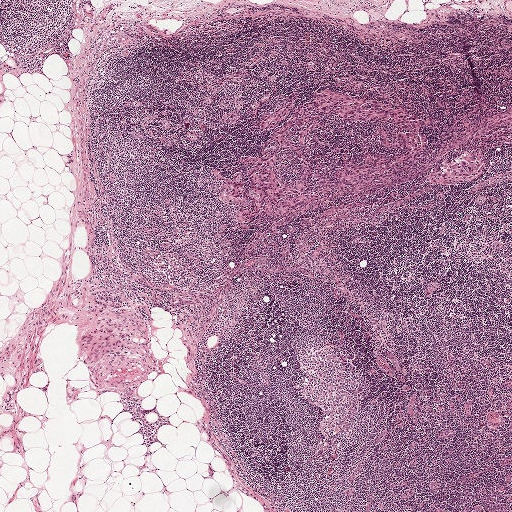
Lymph node section stained with H&E, from a whole-slide image of a breast-cancer sentinel node. Magnification about 2.5×, about 2.0 mm across the frame.
Question: Does this lymph node field contain metastatic tumour?
Answer: Yes.
Two metastatic tumour regions, each outlined as a closed clockwise path in crop pixels (x, y), largest first: region 1: (323, 82), (392, 103), (431, 118), (431, 124), (423, 124), (426, 147), (406, 163), (308, 205), (258, 217), (242, 231), (231, 215), (235, 206), (216, 198), (217, 183), (209, 171), (215, 168), (228, 178), (236, 158), (258, 153), (266, 133), (258, 125), (294, 92), (295, 105), (305, 103); region 2: (471, 148), (478, 148), (484, 171), (472, 181), (465, 183), (431, 184), (423, 182), (422, 176), (424, 171), (441, 160), (460, 156), (461, 152).
About 5% of the image area is annotated as tumour.